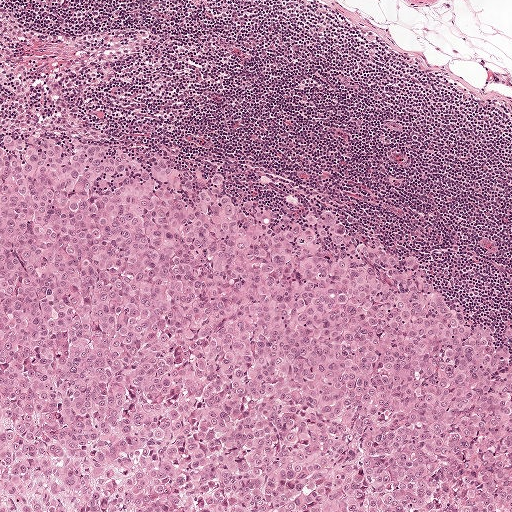
H&E-stained section of a sentinel lymph node (breast cancer), from a whole-slide image, viewed at about 5×: the field is about 1 mm across.
Metastatic tumour outline, simplified to 7 points and listed clockwise in crop pixels (x, y): (75, 116), (238, 198), (381, 237), (507, 344), (511, 511), (0, 511), (0, 131).
About 60% of the image area is annotated as tumour.